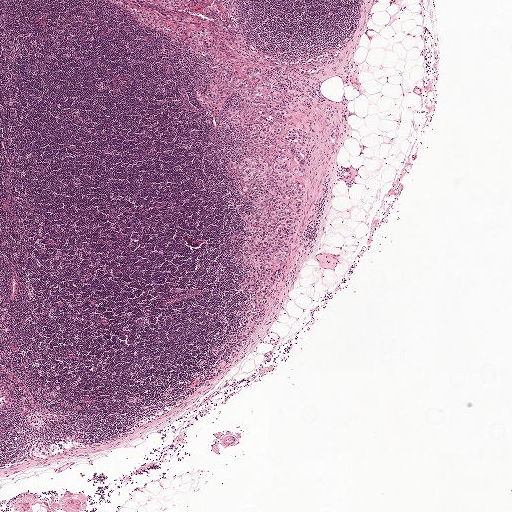
This is a crop of a whole-slide image: an H&E-stained breast-cancer sentinel lymph node section at roughly 2.5× magnification (the crop spans about 2.0 mm).
Three metastatic tumour regions, each outlined as a closed clockwise path in crop pixels (x, y), largest first: region 1: (254, 93), (285, 108), (289, 119), (282, 129), (300, 132), (309, 168), (285, 266), (254, 335), (231, 357), (253, 298), (241, 288), (244, 269), (234, 258), (242, 249), (243, 218), (269, 185), (265, 180), (244, 192), (230, 171), (228, 164), (254, 146), (246, 128), (222, 114), (228, 104); region 2: (206, 28), (212, 32), (210, 43), (204, 51), (193, 53), (187, 48), (189, 38), (187, 33), (194, 29); region 3: (250, 62), (260, 69), (262, 73), (262, 83), (258, 84), (251, 81), (242, 72), (241, 67).
About 5% of the image area is annotated as tumour.